Question: 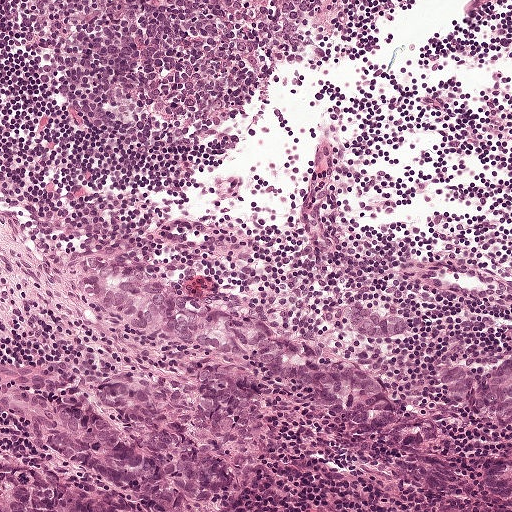
This is a crop of a whole-slide image: an H&E-stained breast-cancer sentinel lymph node section at roughly 10× magnification (the crop spans about 0.5 mm).
What fraction of the image area is metastatic tumour?

Choices:
 (A) about 5% or less
 (B) about 25% to 45%
 (C) about 10% to 20%
 (D) about 50% or more
 (E) none: no tumour is outlined

Answer: (B) about 25% to 45%
About 25% of the field is tumour.
Outlines of six tumour regions, largest first (closed clockwise paths, crop pixels): region 1: (51, 352), (87, 378), (161, 378), (190, 402), (194, 373), (248, 381), (267, 430), (250, 491), (216, 511), (148, 511), (29, 444), (0, 412), (0, 359); region 2: (96, 255), (160, 276), (274, 330), (306, 333), (338, 347), (378, 386), (411, 407), (432, 436), (430, 450), (397, 452), (342, 428), (254, 366), (218, 363), (174, 347), (117, 317), (82, 290), (82, 267); region 3: (458, 359), (477, 363), (486, 368), (509, 360), (511, 363), (511, 440), (502, 432), (459, 413), (452, 407), (446, 399), (440, 379), (446, 365); region 4: (0, 461), (46, 476), (62, 488), (66, 488), (69, 492), (114, 511), (0, 511); region 5: (358, 302), (374, 307), (379, 316), (385, 314), (395, 318), (408, 318), (409, 322), (408, 332), (398, 337), (385, 338), (379, 341), (367, 341), (354, 334), (344, 324), (346, 309); region 6: (511, 461), (511, 511), (508, 511), (498, 503), (492, 493), (482, 486), (478, 474), (482, 466), (489, 462).